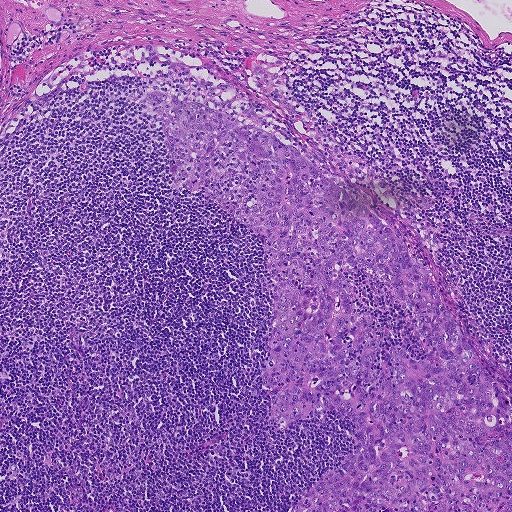
This is a crop of a whole-slide image: an H&E-stained breast-cancer sentinel lymph node section at roughly 5× magnification (the crop spans about 0.93 mm).
Tumour region outline (a closed clockwise path, crop pixels): (160, 88), (274, 130), (427, 260), (471, 347), (511, 380), (511, 511), (287, 511), (346, 456), (352, 423), (332, 410), (288, 428), (265, 422), (276, 392), (260, 379), (275, 284), (267, 260), (248, 229), (175, 187), (161, 122), (141, 93).
About 25% of this field is tumour.